This is a crop of a whole-slide image: an H&E-stained breast-cancer sentinel lymph node section at roughly 20× magnification (the crop spans about 0.25 mm).
Question: 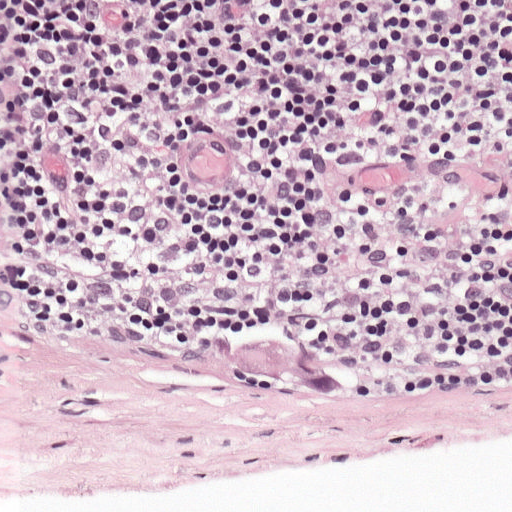
About how much of this crop is taken up by metastatic carcinoma?

Choices:
 (A) about 10% to 20%
 (B) about 25% to 45%
 (C) about 5% or less
 (D) none: no tumour is outlined
 (E) about 50% or more

Answer: (C) about 5% or less
Under 5% of the field is tumour.
One metastatic tumour region; its boundary, reduced to 12 corners and listed clockwise: (214, 332), (229, 336), (232, 350), (250, 341), (276, 340), (301, 344), (324, 358), (341, 379), (338, 394), (306, 391), (237, 368), (210, 354).